A 1-mm field of an H&E-stained sentinel lymph node from a breast-cancer patient (whole-slide image), shown at about 5×.
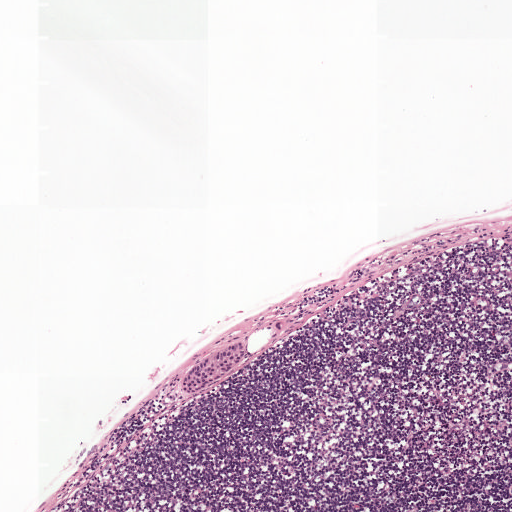
One metastatic tumour region; its boundary, reduced to 10 corners and listed clockwise: (240, 341), (244, 344), (243, 359), (218, 381), (195, 394), (182, 392), (180, 384), (187, 372), (196, 362), (225, 342).
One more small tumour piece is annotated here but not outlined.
The annotated tumour makes up under 5% of the crop.